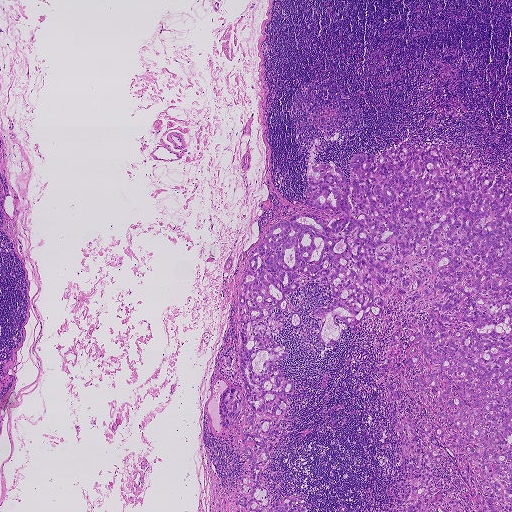
Lymph node section stained with H&E, from a whole-slide image of a breast-cancer sentinel node. Magnification about 2.5×, about 1.9 mm across the frame.
Metastatic tumour outline, simplified to 19 points and listed clockwise in crop pixels (x, y): (313, 138), (313, 164), (336, 164), (349, 181), (356, 154), (406, 144), (511, 185), (511, 511), (235, 511), (251, 408), (245, 396), (228, 429), (218, 405), (229, 386), (245, 392), (241, 281), (270, 225), (343, 214), (304, 202).
About 35% of the image area is annotated as tumour.